Question: 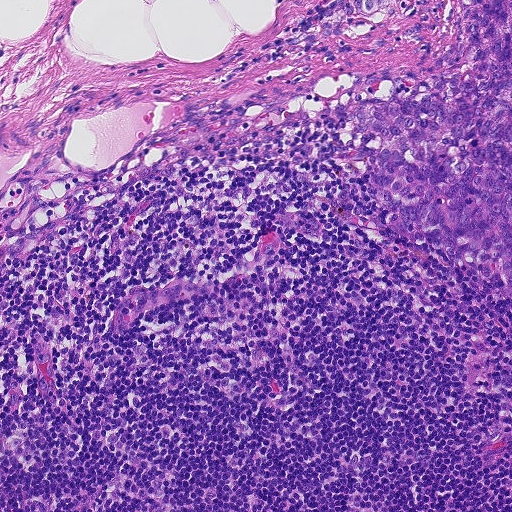
H&E-stained section of a sentinel lymph node (breast cancer), from a whole-slide image, viewed at about 10×: the field is about 0.46 mm across.
Roughly what share of this field is metastatic tumour?

Choices:
 (A) none: no tumour is outlined
 (B) about 5% or less
 (C) about 10% to 20%
 (D) about 25% to 45%
 (E) about 50% or more

Answer: (C) about 10% to 20%
About 10% of the field is tumour.
The outlined metastatic tumour's edge, as a closed clockwise path of 24 points: (511, 0), (511, 297), (496, 299), (505, 272), (501, 279), (487, 279), (426, 241), (392, 231), (368, 165), (346, 155), (360, 138), (351, 126), (358, 103), (352, 98), (364, 94), (363, 81), (393, 76), (379, 82), (380, 96), (409, 72), (418, 79), (453, 65), (465, 45), (468, 4).